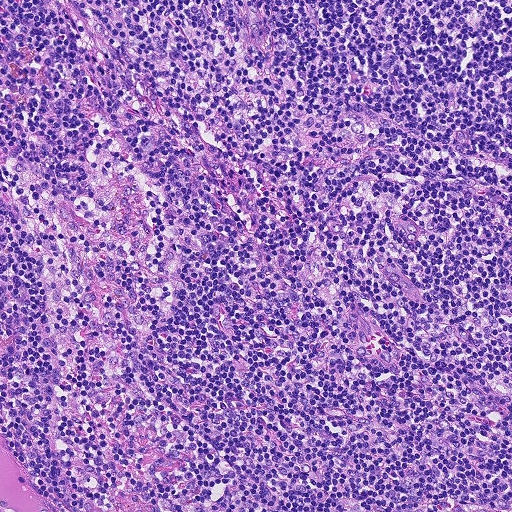
This is a crop of a whole-slide image: an H&E-stained breast-cancer sentinel lymph node section at roughly 10× magnification (the crop spans about 0.46 mm).